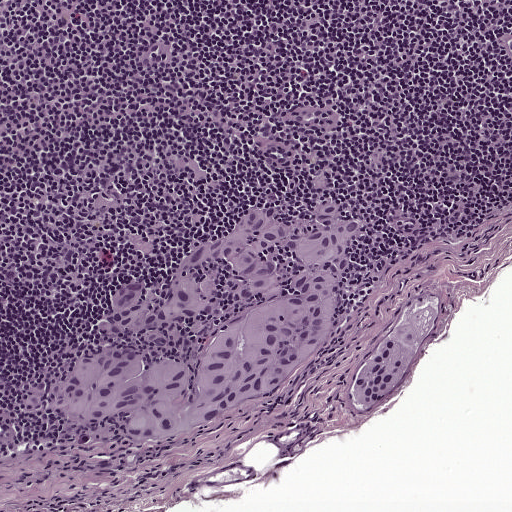
H&E-stained section of a sentinel lymph node (breast cancer), from a whole-slide image, viewed at about 10×: the field is about 0.5 mm across.
Outlines of two tumour regions, largest first (closed clockwise paths, crop pixels): region 1: (334, 196), (341, 213), (367, 218), (346, 248), (352, 270), (341, 276), (332, 336), (290, 390), (229, 424), (161, 440), (118, 431), (118, 416), (94, 429), (28, 415), (14, 396), (59, 376), (120, 281), (143, 280), (143, 299), (162, 297), (185, 256), (263, 209), (308, 219); region 2: (427, 298), (434, 313), (412, 354), (408, 376), (392, 392), (372, 405), (350, 400), (352, 377), (366, 358), (383, 344), (398, 326), (412, 304).
Tumour covers about 20% of the frame.